Question: 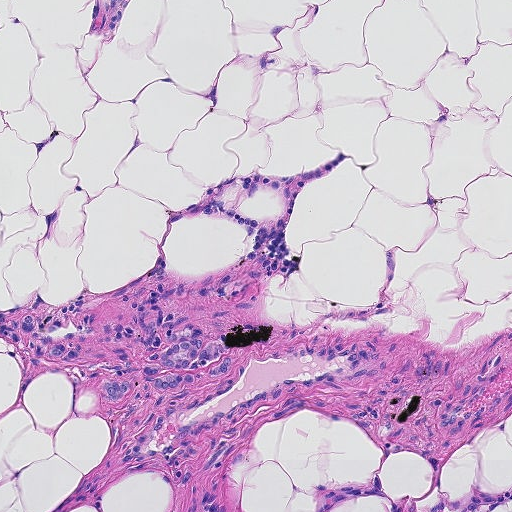
H&E-stained section of a sentinel lymph node (breast cancer), from a whole-slide image, viewed at about 10×: the field is about 0.46 mm across.
Estimate the proportion of this field that is metastatic tumour.

Choices:
 (A) about 50% or more
 (B) about 25% to 45%
 (C) none: no tumour is outlined
 (D) about 10% to 20%
 (E) about 5% or less

Answer: (E) about 5% or less
About 5% of the field is tumour.
Tumour region outline (a closed clockwise path, crop pixels): (176, 280), (187, 282), (189, 294), (172, 310), (208, 331), (229, 334), (234, 350), (232, 373), (156, 398), (146, 392), (115, 403), (106, 398), (101, 388), (109, 358), (101, 351), (90, 348), (76, 363), (65, 363), (0, 337), (0, 315), (60, 310), (91, 326), (123, 319), (141, 293).